Question: 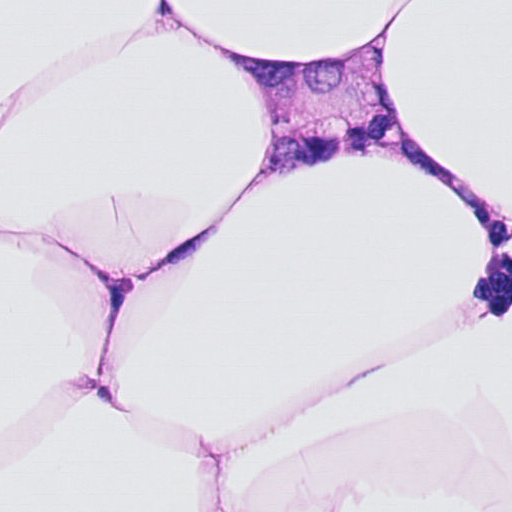
Which magnification is this H&E lymph node field most likely shown at?

Choices:
 (A) about 5×
 (B) about 2.5×
 (C) about 20×
 (D) about 40×
 (E) about 10×

Answer: (D) about 40×
A 0.12-mm field of an H&E-stained sentinel lymph node from a breast-cancer patient (whole-slide image), shown at about 40×.
One metastatic tumour region; its boundary, reduced to 10 corners and listed clockwise: (404, 7), (400, 67), (416, 152), (362, 172), (248, 175), (260, 118), (224, 69), (236, 42), (299, 52), (357, 38).
The annotated tumour makes up about 10% of the crop.